Question: 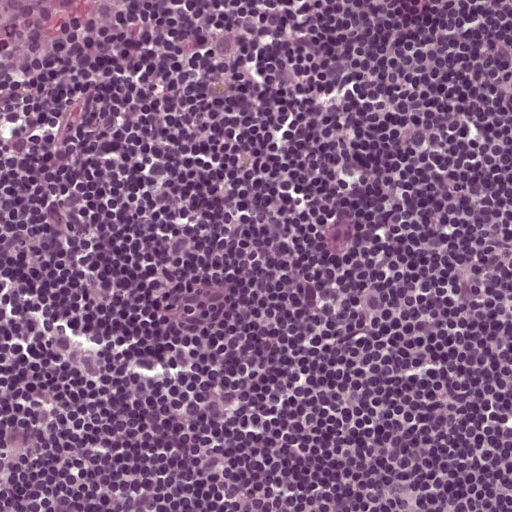
About what magnification does this crop show?

Choices:
 (A) about 10×
 (B) about 40×
 (C) about 5×
 (D) about 20×
 (E) about 2.5×

Answer: (D) about 20×
Lymph node section stained with H&E, from a whole-slide image of a breast-cancer sentinel node. Magnification about 20×, about 0.25 mm across the frame.